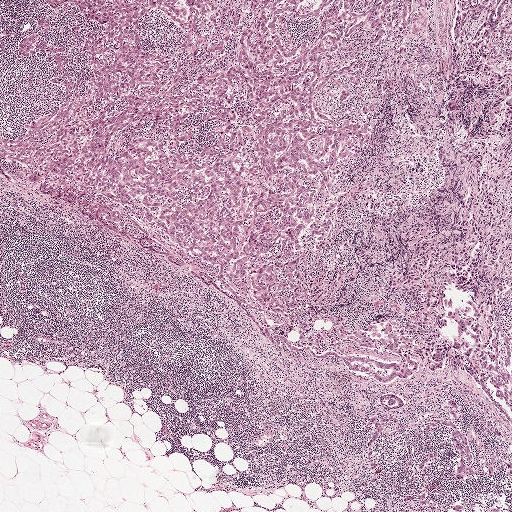
This is a crop of a whole-slide image: an H&E-stained breast-cancer sentinel lymph node section at roughly 2.5× magnification (the crop spans about 2.0 mm).
This field holds annotated metastatic tumour.
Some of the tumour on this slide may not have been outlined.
Metastatic tumour outline, simplified to 20 points and listed clockwise in crop pixels (x, y): (261, 29), (291, 46), (305, 41), (300, 73), (317, 62), (320, 73), (337, 70), (317, 103), (336, 120), (339, 140), (330, 176), (337, 205), (332, 231), (297, 265), (223, 279), (108, 199), (85, 172), (93, 121), (223, 73), (243, 31).
About 15% of the image area is annotated as tumour.